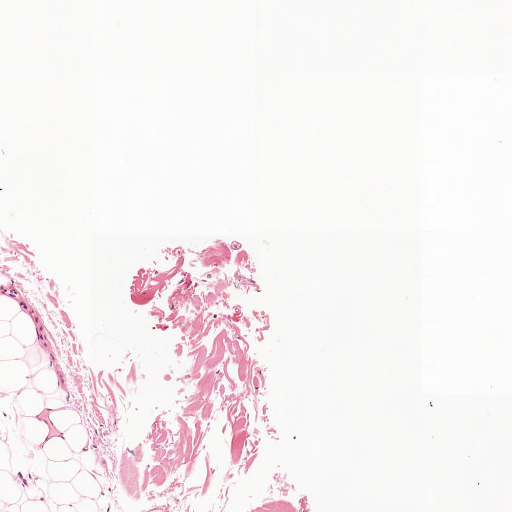
A 1-mm field of an H&E-stained sentinel lymph node from a breast-cancer patient (whole-slide image), shown at about 5×.
The outlined metastatic tumour's edge, as a closed clockwise path of 10 points: (206, 272), (209, 272), (218, 272), (218, 274), (217, 279), (213, 279), (207, 279), (204, 278), (198, 278), (200, 275).
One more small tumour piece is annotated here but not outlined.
Tumour covers under 5% of the frame.